Question: 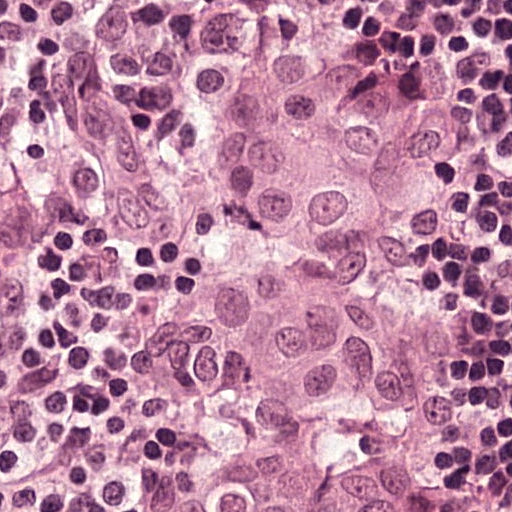
At roughly what magnification is this field shown?

Choices:
 (A) about 20×
 (B) about 2.5×
 (C) about 40×
 (D) about 10×
 (E) about 5×

Answer: (C) about 40×
A 0.12-mm field of an H&E-stained sentinel lymph node from a breast-cancer patient (whole-slide image), shown at about 40×.
Metastatic tumour is annotated in this field.
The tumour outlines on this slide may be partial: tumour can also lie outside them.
The outlined metastatic tumour's edge, as a closed clockwise path of 22 points: (406, 21), (462, 54), (477, 95), (477, 184), (443, 254), (483, 336), (483, 373), (477, 399), (436, 428), (436, 469), (454, 511), (132, 511), (132, 443), (106, 387), (106, 339), (147, 258), (199, 206), (188, 113), (206, 62), (228, 50), (269, 58), (321, 32).
About 55% of the image area is annotated as tumour.